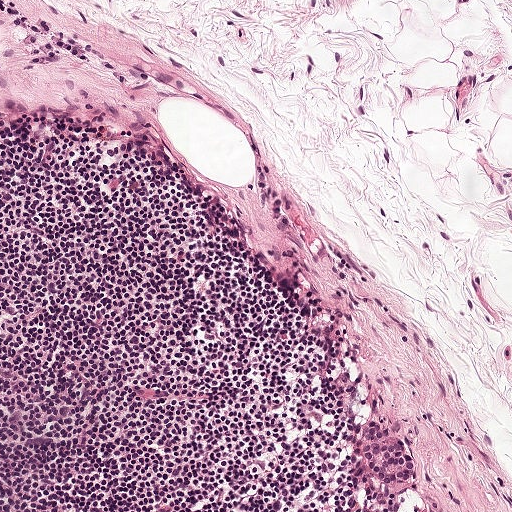
Lymph node section stained with H&E, from a whole-slide image of a breast-cancer sentinel node. Magnification about 10×, about 0.5 mm across the frame.
Question: Is any metastatic breast cancer visible in this crop?
Answer: Yes.
Tumour region outline (a closed clockwise path, crop pixels): (366, 424), (380, 424), (401, 438), (406, 452), (414, 464), (411, 481), (404, 485), (390, 485), (374, 480), (369, 474), (360, 451), (362, 429).
Under 5% of this field is tumour.